Image:
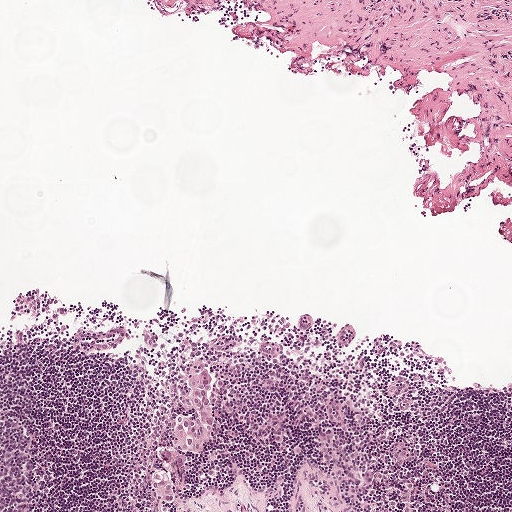
A 1-mm field of an H&E-stained sentinel lymph node from a breast-cancer patient (whole-slide image), shown at about 5×.
Question:
Is there metastatic carcinoma in this field?
Answer:
Yes.
One metastatic tumour region; its boundary, reduced to 24 corners and listed clockwise: (203, 367), (208, 368), (213, 377), (208, 393), (212, 421), (211, 440), (205, 452), (188, 460), (190, 476), (183, 487), (178, 489), (170, 503), (162, 506), (161, 511), (154, 511), (151, 480), (155, 470), (163, 465), (159, 453), (171, 447), (178, 409), (184, 405), (182, 389), (185, 376).
Tumour covers under 5% of the frame.